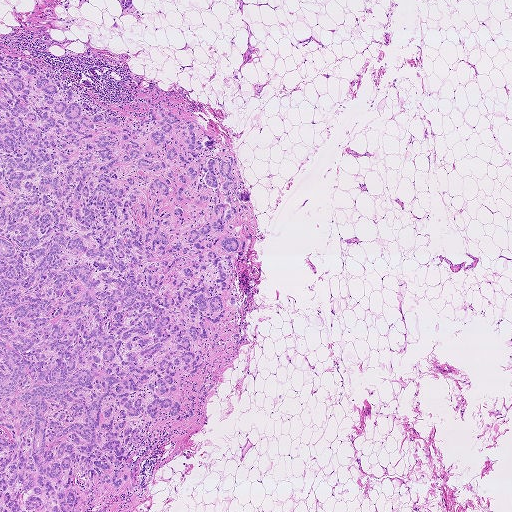
A 1.9-mm field of an H&E-stained sentinel lymph node from a breast-cancer patient (whole-slide image), shown at about 2.5×.
Two metastatic tumour regions, each outlined as a closed clockwise path in crop pixels (x, y), largest first: region 1: (0, 49), (63, 71), (70, 102), (119, 134), (149, 103), (186, 117), (248, 207), (233, 201), (214, 235), (239, 244), (218, 348), (176, 370), (178, 416), (128, 418), (144, 437), (126, 485), (77, 476), (80, 511), (0, 511); region 2: (114, 500), (105, 511), (88, 511), (96, 506).
About 30% of this field is tumour.